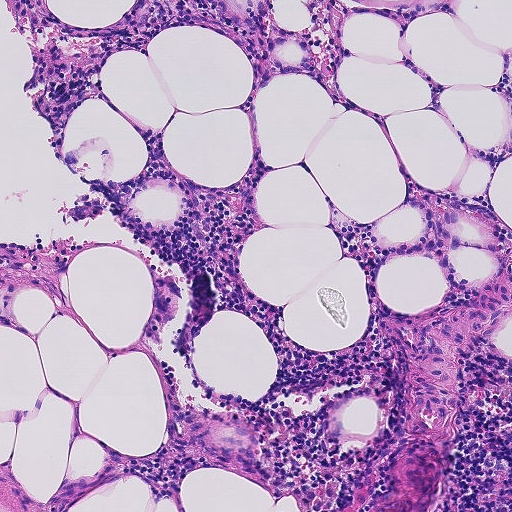
Lymph node section stained with H&E, from a whole-slide image of a breast-cancer sentinel node. Magnification about 10×, about 0.46 mm across the frame.